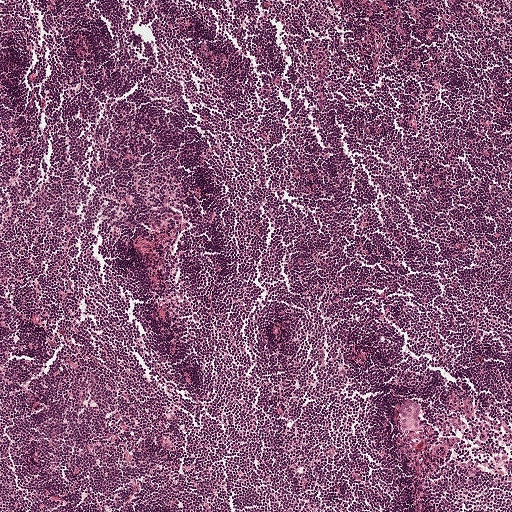
This is a crop of a whole-slide image: an H&E-stained breast-cancer sentinel lymph node section at roughly 5× magnification (the crop spans about 1 mm).
The outlined metastatic tumour's edge, as a closed clockwise path of 9 points: (403, 398), (422, 402), (424, 415), (424, 427), (408, 436), (400, 434), (399, 418), (393, 408), (394, 401).
Under 5% of the image area is annotated as tumour.